H&E-stained section of a sentinel lymph node (breast cancer), from a whole-slide image, viewed at about 2.5×: the field is about 1.9 mm across.
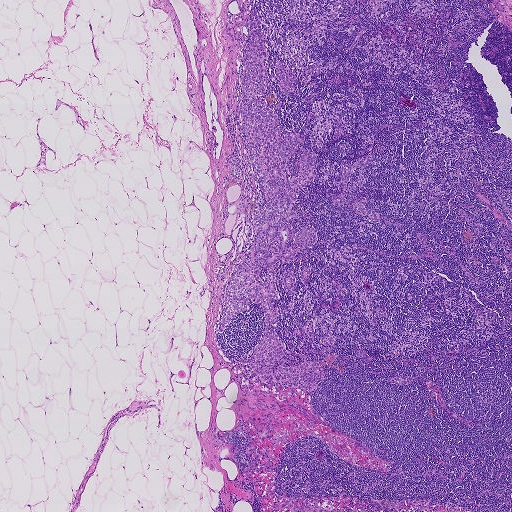
One annotated tumour region covers about 5% of the frame and lies down its middle.
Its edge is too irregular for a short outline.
About 5% of this field is tumour.